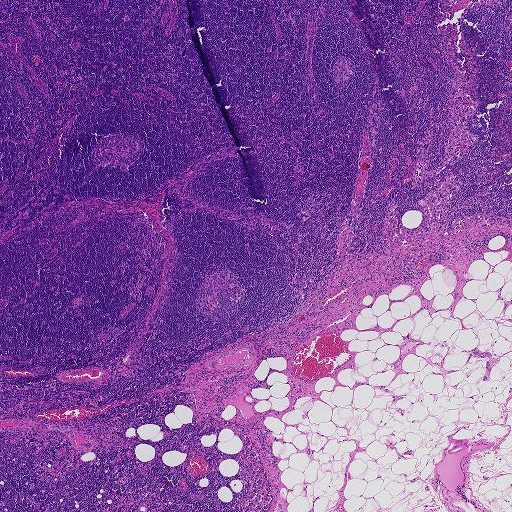
This is a crop of a whole-slide image: an H&E-stained breast-cancer sentinel lymph node section at roughly 2.5× magnification (the crop spans about 1.9 mm).